A 1.9-mm field of an H&E-stained sentinel lymph node from a breast-cancer patient (whole-slide image), shown at about 2.5×.
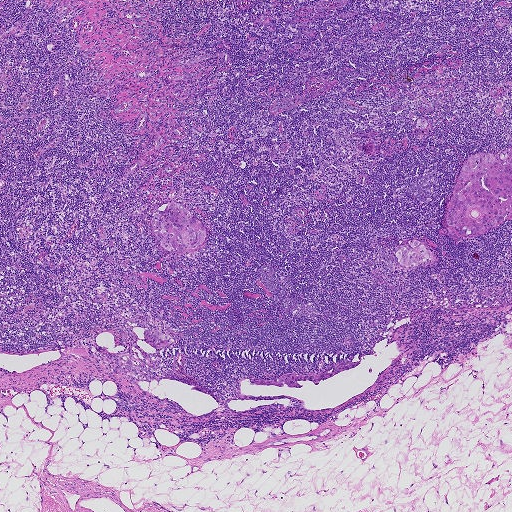
Five metastatic tumour regions, each outlined as a closed clockwise path in crop pixels (x, y), largest first: region 1: (511, 141), (511, 219), (490, 231), (466, 238), (447, 232), (445, 211), (466, 158), (476, 152), (502, 152); region 2: (173, 202), (184, 207), (202, 223), (205, 238), (197, 248), (168, 251), (155, 238), (151, 222), (153, 213), (160, 206); region 3: (411, 239), (421, 241), (432, 251), (433, 255), (432, 260), (428, 263), (413, 267), (398, 265), (394, 256), (395, 251); region 4: (356, 361), (359, 361), (356, 366), (353, 367), (341, 371), (333, 376), (321, 380), (317, 385), (314, 384), (311, 381), (308, 380), (299, 380), (296, 382), (301, 387), (289, 387), (287, 385), (284, 384), (282, 387), (278, 387), (273, 385), (267, 386), (251, 384), (248, 379), (272, 379), (286, 374), (292, 373), (298, 376), (308, 376), (320, 375), (342, 365); region 5: (156, 329), (172, 337), (173, 343), (164, 348), (155, 349), (144, 340), (145, 332).
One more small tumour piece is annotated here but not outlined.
The annotated tumour makes up about 5% of the crop.